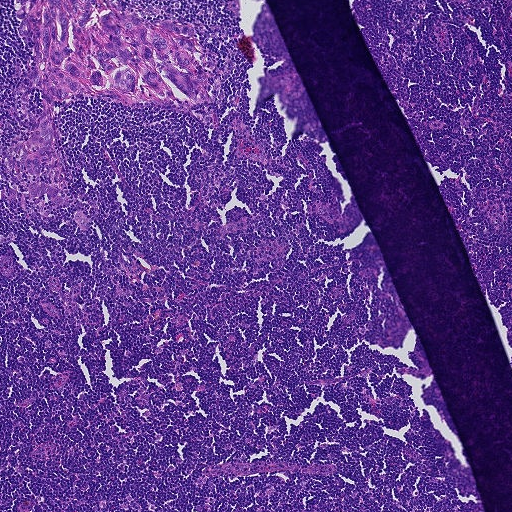
Lymph node section stained with H&E, from a whole-slide image of a breast-cancer sentinel node. Magnification about 5×, about 0.93 mm across the frame.
Metastatic tumour is annotated in this field.
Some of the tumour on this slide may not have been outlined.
Outlines of two tumour regions, largest first (closed clockwise paths, crop pixels): region 1: (106, 0), (120, 14), (153, 25), (192, 25), (214, 72), (207, 89), (212, 100), (188, 111), (83, 94), (56, 99), (54, 154), (39, 176), (57, 184), (67, 203), (58, 209), (30, 197), (32, 177), (16, 162), (44, 106), (31, 82), (32, 35), (19, 38), (15, 4); region 2: (80, 210), (86, 215), (87, 222), (85, 228), (79, 225), (74, 219), (75, 212).
About 5% of the image area is annotated as tumour.